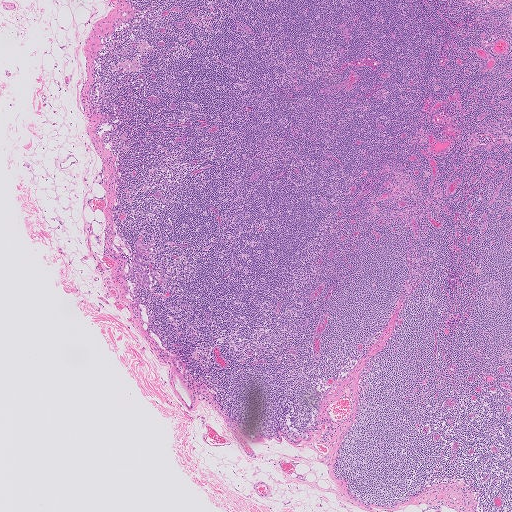
This is a crop of a whole-slide image: an H&E-stained breast-cancer sentinel lymph node section at roughly 2.5× magnification (the crop spans about 2.0 mm).
Metastatic tumour outline, simplified to 12 points and listed clockwise in crop pixels (x, y): (136, 239), (140, 239), (146, 243), (148, 247), (148, 251), (145, 258), (150, 281), (148, 288), (144, 289), (136, 287), (132, 276), (132, 264).
Under 5% of the image area is annotated as tumour.